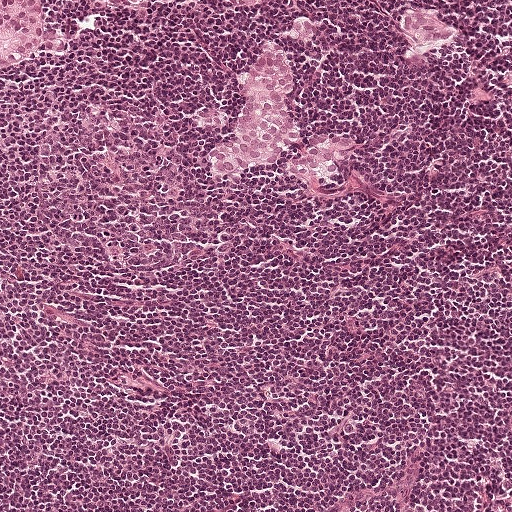
A 0.5-mm field of an H&E-stained sentinel lymph node from a breast-cancer patient (whole-slide image), shown at about 10×.
Boundaries of five metastatic tumour regions, simplified and listed clockwise, largest first: region 1: (272, 41), (284, 44), (289, 51), (294, 67), (294, 84), (288, 109), (302, 142), (286, 151), (273, 166), (250, 166), (227, 176), (215, 174), (207, 167), (210, 155), (222, 138), (239, 124), (245, 104), (238, 87), (240, 74); region 2: (0, 0), (42, 0), (47, 28), (66, 36), (67, 54), (34, 56), (22, 66), (0, 71); region 3: (330, 133), (339, 137), (354, 137), (359, 140), (355, 153), (346, 163), (336, 161), (339, 179), (336, 185), (328, 189), (309, 184), (300, 173), (291, 169), (290, 165), (293, 156), (309, 150), (311, 138), (314, 135); region 4: (422, 6), (428, 9), (435, 18), (454, 32), (453, 38), (430, 43), (418, 43), (412, 39), (401, 25), (400, 21), (407, 11); region 5: (108, 0), (149, 0), (149, 3), (144, 6), (132, 9).
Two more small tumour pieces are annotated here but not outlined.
About 5% of the image area is annotated as tumour.